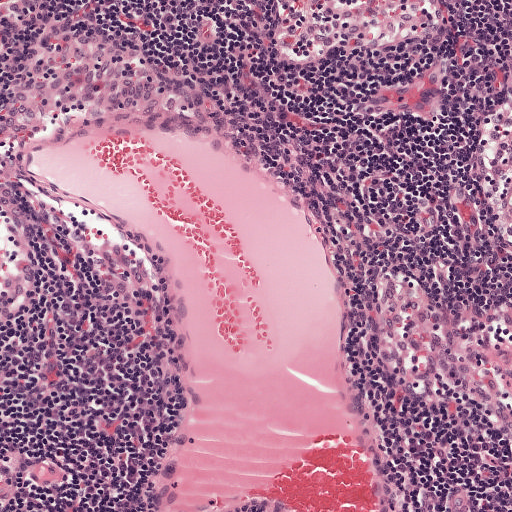
Lymph node section stained with H&E, from a whole-slide image of a breast-cancer sentinel node. Magnification about 10×, about 0.5 mm across the frame.